Image:
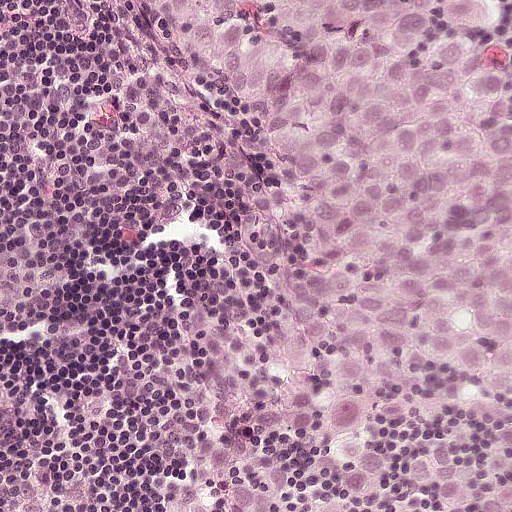
H&E-stained section of a sentinel lymph node (breast cancer), from a whole-slide image, viewed at about 20×: the field is about 0.25 mm across.
Question:
Outline the metastatic carcinoma in this image, as closed paths of (x, y) pixel coordinates.
Answer:
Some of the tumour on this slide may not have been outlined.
Tumour region outline (a closed clockwise path, crop pixels): (511, 0), (511, 511), (230, 511), (222, 458), (266, 352), (256, 334), (270, 254), (231, 142), (188, 93), (142, 2).
About 55% of the image area is annotated as tumour.